Question: 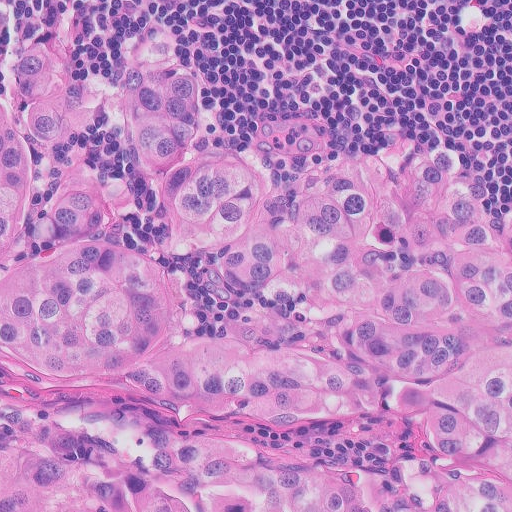
Lymph node section stained with H&E, from a whole-slide image of a breast-cancer sentinel node. Magnification about 20×, about 0.26 mm across the frame.
Estimate the proportion of this field that is metastatic tumour.

Choices:
 (A) about 50% or more
 (B) about 5% or less
 (C) about 10% to 20%
 (D) none: no tumour is outlined
 (E) about 25% to 45%

Answer: (A) about 50% or more
About 85% of the field is tumour.
The outlined metastatic tumour's edge, as a closed clockwise path of 7 points: (0, 0), (186, 26), (276, 98), (398, 98), (511, 144), (511, 511), (0, 511).